Lymph node section stained with H&E, from a whole-slide image of a breast-cancer sentinel node. Magnification about 10×, about 0.5 mm across the frame.
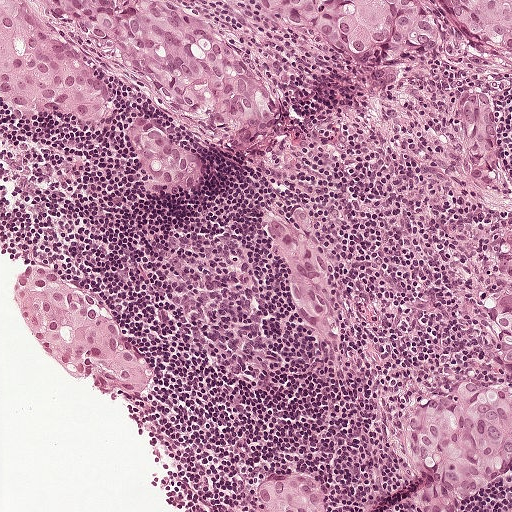
Outlines of the eight largest metastatic tumour regions, each a closed clockwise path in crop pixels (x, y), largest first: region 1: (0, 0), (209, 0), (246, 22), (259, 41), (279, 127), (259, 146), (224, 144), (149, 104), (111, 66), (112, 106), (92, 125), (47, 122), (0, 99); region 2: (511, 0), (511, 63), (447, 32), (426, 46), (418, 61), (399, 79), (384, 82), (364, 73), (343, 51), (244, 1); region 3: (476, 370), (511, 387), (511, 456), (500, 469), (461, 492), (460, 511), (422, 511), (413, 485), (419, 456), (408, 445), (400, 426), (403, 414), (416, 400), (449, 374); region 4: (46, 256), (84, 278), (108, 302), (128, 342), (153, 361), (153, 375), (131, 390), (118, 390), (102, 385), (92, 368), (52, 360), (42, 340), (27, 328), (10, 291), (10, 269), (18, 259); region 5: (511, 220), (511, 377), (483, 361), (476, 334), (462, 323), (453, 290), (453, 273), (464, 242); region 6: (292, 195), (307, 197), (328, 256), (329, 309), (325, 316), (326, 320), (314, 325), (294, 316), (282, 266), (272, 254), (258, 228), (257, 206), (264, 201), (273, 202), (290, 210); region 7: (138, 106), (185, 133), (198, 156), (196, 182), (187, 187), (168, 191), (145, 185), (133, 162), (132, 148), (122, 137), (122, 122), (132, 107); region 8: (480, 83), (488, 91), (491, 114), (500, 138), (501, 150), (508, 164), (508, 183), (488, 191), (477, 188), (472, 183), (457, 109), (465, 85).
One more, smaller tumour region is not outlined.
The annotated tumour makes up about 35% of the crop.